Question: 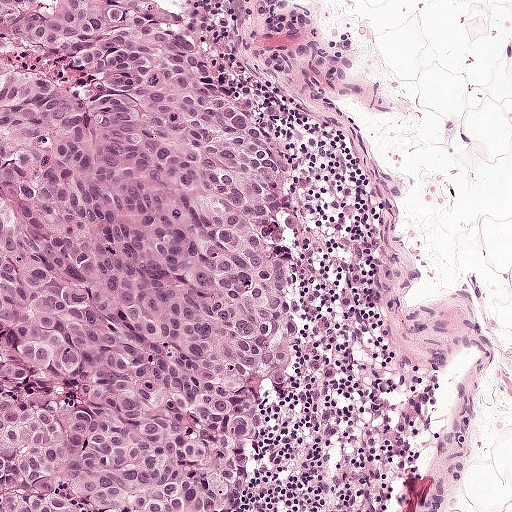
H&E-stained section of a sentinel lymph node (breast cancer), from a whole-slide image, viewed at about 10×: the field is about 0.5 mm across.
What fraction of the image area is metastatic tumour?

Choices:
 (A) about 5% or less
 (B) about 10% to 20%
 (C) none: no tumour is outlined
 (D) about 50% or more
 (E) about 25% to 45%

Answer: (D) about 50% or more
About 55% of the field is tumour.
The outlined metastatic tumour's edge, as a closed clockwise path of 7 points: (0, 0), (203, 0), (284, 108), (318, 254), (320, 350), (248, 511), (0, 511).